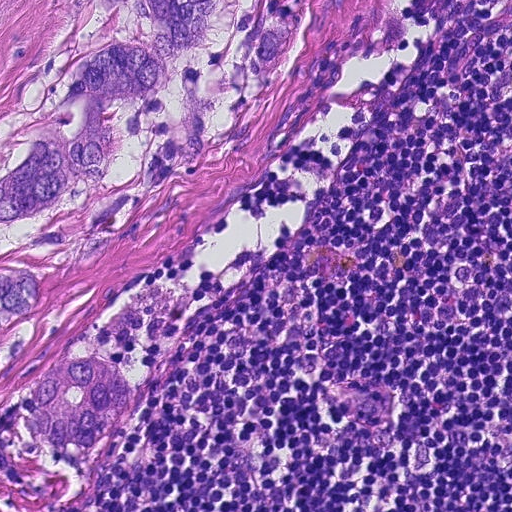
A 0.23-mm field of an H&E-stained sentinel lymph node from a breast-cancer patient (whole-slide image), shown at about 20×.
Metastatic tumour is annotated in this field.
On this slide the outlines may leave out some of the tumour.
The outlined metastatic tumour's edge, as a closed clockwise path of 9 points: (0, 0), (381, 0), (270, 165), (170, 268), (133, 288), (179, 293), (180, 315), (95, 511), (0, 511).
The annotated tumour makes up about 45% of the crop.